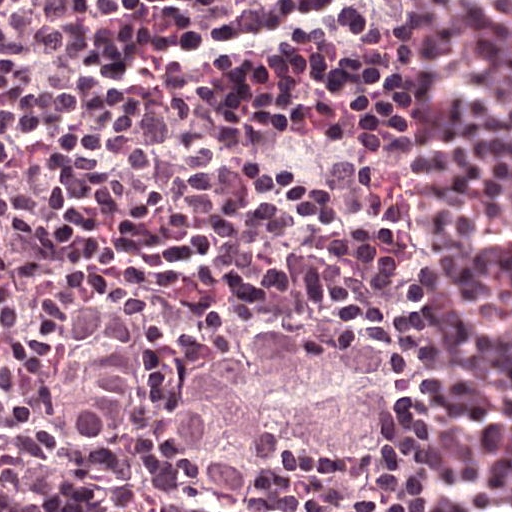
H&E-stained section of a sentinel lymph node (breast cancer), from a whole-slide image, viewed at about 40×: the field is about 0.12 mm across.
Metastatic tumour is annotated in this field.
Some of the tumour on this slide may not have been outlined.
Boundaries of two metastatic tumour regions, simplified and listed clockwise, largest first: region 1: (263, 323), (365, 337), (376, 366), (368, 382), (365, 451), (325, 479), (223, 508), (177, 503), (155, 466), (151, 392), (180, 361); region 2: (125, 296), (139, 306), (148, 335), (148, 368), (110, 444), (103, 453), (72, 464), (44, 460), (18, 434), (18, 406), (36, 380), (34, 344), (55, 303).
The annotated tumour makes up about 20% of the crop.